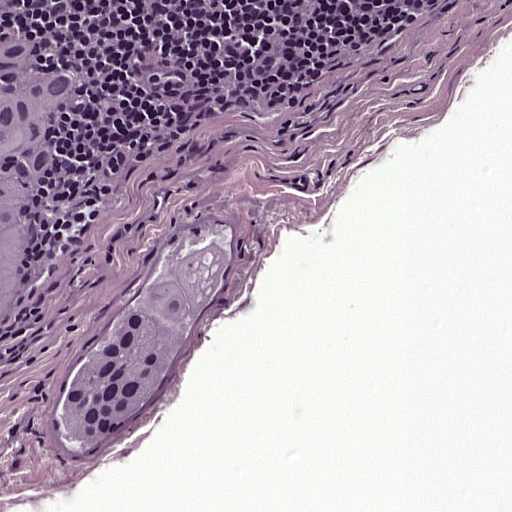
A 0.25-mm field of an H&E-stained sentinel lymph node from a breast-cancer patient (whole-slide image), shown at about 20×.
Outlines of two tumour regions, largest first (closed clockwise paths, crop pixels): region 1: (210, 228), (224, 258), (180, 340), (171, 385), (138, 416), (100, 442), (54, 431), (59, 386), (86, 348), (122, 319), (151, 284), (179, 240); region 2: (22, 25), (36, 26), (36, 58), (90, 67), (75, 106), (47, 127), (58, 171), (38, 184), (41, 213), (34, 259), (0, 342), (0, 30).
About 10% of the image area is annotated as tumour.